Question: 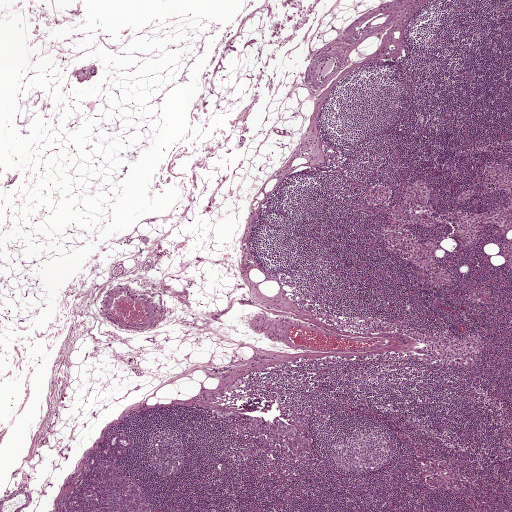
Lymph node section stained with H&E, from a whole-slide image of a breast-cancer sentinel node. Magnification about 2.5×, about 2.0 mm across the frame.
About how much of this crop is taken up by metastatic carcinoma?

Choices:
 (A) about 10% to 20%
 (B) none: no tumour is outlined
 (C) about 5% or less
 (D) about 50% or more
 (E) about 25% to 45%

Answer: (C) about 5% or less
About 5% of the field is tumour.
Outlines of two tumour regions, largest first (closed clockwise paths, crop pixels): region 1: (121, 429), (132, 435), (134, 439), (132, 448), (126, 450), (125, 458), (118, 462), (142, 483), (151, 506), (151, 511), (64, 511), (61, 503), (64, 497), (73, 493), (76, 489), (85, 471), (87, 456), (109, 430); region 2: (308, 405), (315, 409), (317, 405), (327, 414), (325, 416), (326, 423), (317, 420), (311, 414), (308, 432), (310, 460), (301, 462), (275, 453), (266, 455), (257, 439), (240, 435), (229, 423), (213, 414), (216, 410), (233, 410), (261, 416), (269, 421), (277, 416), (303, 432), (291, 413).